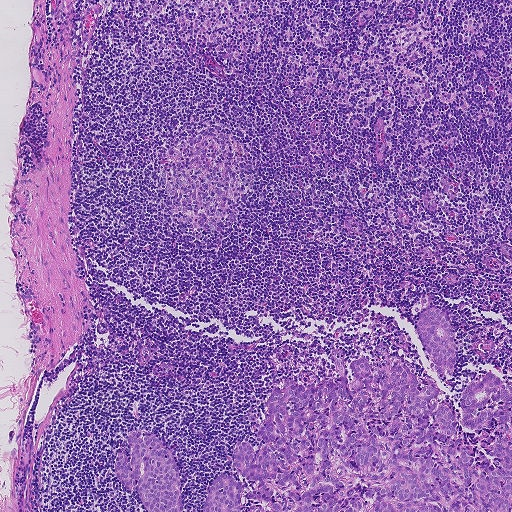
H&E-stained section of a sentinel lymph node (breast cancer), from a whole-slide image, viewed at about 5×: the field is about 0.93 mm across.
Question: Is any metastatic breast cancer visible in this crop?
Answer: Yes.
Two metastatic tumour regions, each outlined as a closed clockwise path in crop pixels (x, y), largest first: region 1: (428, 306), (448, 316), (458, 354), (448, 400), (457, 412), (482, 374), (511, 381), (511, 511), (201, 511), (216, 476), (245, 478), (232, 451), (240, 440), (264, 442), (255, 421), (271, 391), (305, 369), (335, 374), (336, 348), (345, 360), (385, 343), (425, 376), (415, 323); region 2: (137, 429), (152, 433), (165, 442), (176, 464), (183, 504), (183, 511), (148, 511), (137, 492), (122, 486), (114, 472), (117, 448), (124, 446), (130, 431).
About 15% of this field is tumour.